H&E-stained section of a sentinel lymph node (breast cancer), from a whole-slide image, viewed at about 10×: the field is about 0.46 mm across.
Image:
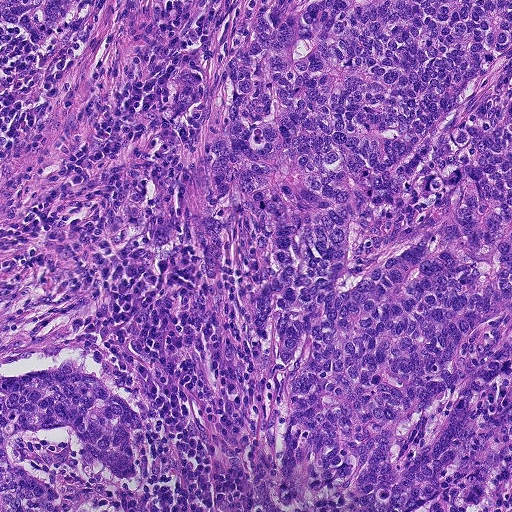
Question:
Does this lymph node field contain metastatic tumour?
Answer:
Yes.
Metastatic tumour covers the whole field.
Tumour covers over 95% of the frame.